This is a crop of a whole-slide image: an H&E-stained breast-cancer sentinel lymph node section at roughly 2.5× magnification (the crop spans about 2.0 mm).
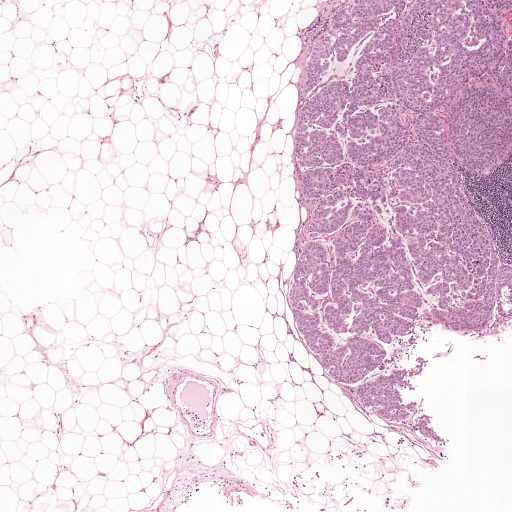
Boundaries of two metastatic tumour regions, simplified and listed clockwise, largest first: region 1: (511, 0), (511, 156), (485, 178), (460, 167), (511, 267), (511, 329), (479, 338), (432, 327), (428, 343), (421, 339), (398, 365), (430, 361), (417, 392), (403, 393), (424, 395), (444, 444), (374, 414), (334, 380), (290, 305), (308, 217), (295, 164), (302, 72), (335, 2); region 2: (476, 353), (488, 355), (486, 360), (480, 361), (471, 358).
The annotated tumour makes up about 30% of the crop.